This is a crop of a whole-slide image: an H&E-stained breast-cancer sentinel lymph node section at roughly 40× magnification (the crop spans about 0.13 mm).
Question: 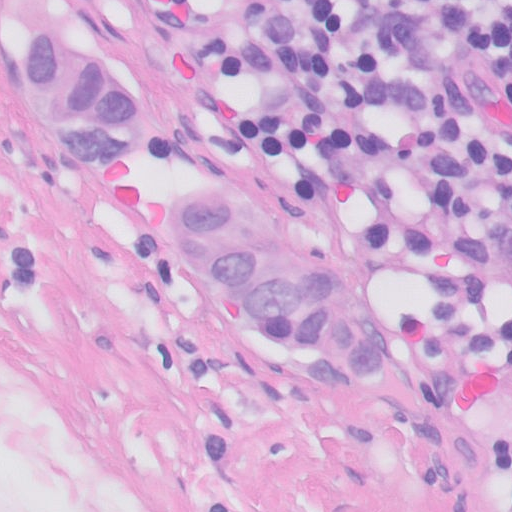
Roughly what share of this field is metastatic tumour?

Choices:
 (A) about 10% to 20%
 (B) about 5% or less
 (C) none: no tumour is outlined
 (D) about 25% to 45%
 (E) about 50% or more

Answer: (A) about 10% to 20%
About 15% of the field is tumour.
Two metastatic tumour regions, each outlined as a closed clockwise path in crop pixels (x, y), largest first: region 1: (220, 186), (252, 206), (338, 285), (353, 308), (378, 325), (391, 351), (381, 380), (358, 396), (329, 396), (258, 343), (223, 296), (153, 240), (144, 212), (162, 188); region 2: (45, 15), (73, 41), (105, 56), (131, 76), (148, 100), (148, 129), (137, 154), (110, 167), (83, 168), (41, 132), (13, 79), (6, 50), (17, 21).